Question: 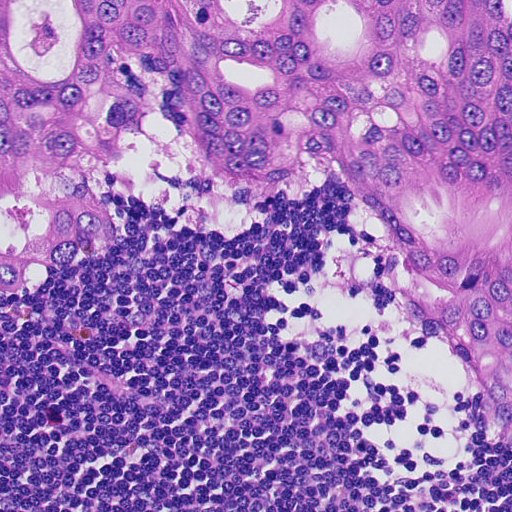
A 0.23-mm field of an H&E-stained sentinel lymph node from a breast-cancer patient (whole-slide image), shown at about 20×.
Estimate the proportion of this field that is metastatic tumour.

Choices:
 (A) about 50% or more
 (B) about 10% to 20%
 (C) about 5% or less
 (D) none: no tumour is outlined
 (E) about 25% to 45%

Answer: (A) about 50% or more
About 50% of the field is tumour.
Tumour region outline (a closed clockwise path, crop pixels): (0, 0), (511, 0), (511, 452), (458, 355), (408, 306), (382, 238), (338, 181), (265, 202), (128, 186), (101, 248), (40, 287), (5, 291).
Question: 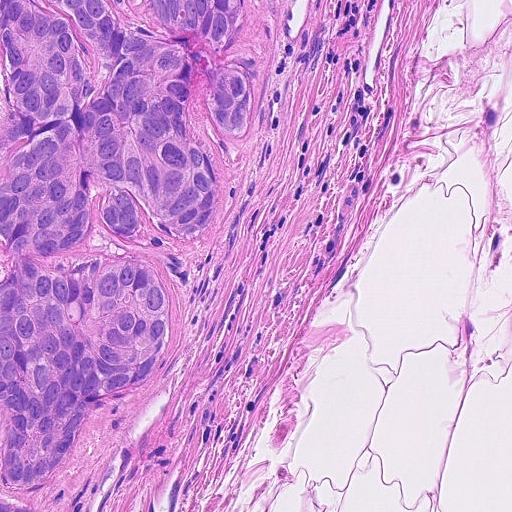
This is a crop of a whole-slide image: an H&E-stained breast-cancer sentinel lymph node section at roughly 20× magnification (the crop spans about 0.23 mm).
Estimate the proportion of this field that is metastatic tumour.

Choices:
 (A) none: no tumour is outlined
 (B) about 50% or more
 (C) about 25% to 45%
 (D) about 5% or less
 (E) about 10% to 20%

Answer: (C) about 25% to 45%
About 35% of the field is tumour.
Tumour region outline (a closed clockwise path, crop pixels): (0, 0), (239, 0), (234, 41), (262, 73), (263, 114), (249, 153), (228, 152), (230, 195), (214, 234), (182, 262), (157, 246), (178, 287), (180, 328), (132, 394), (94, 410), (56, 486), (23, 496), (50, 511), (0, 511).
Question: 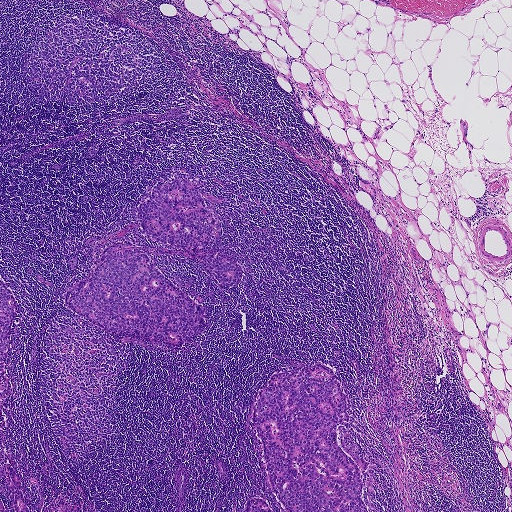
Lymph node section stained with H&E, from a whole-slide image of a breast-cancer sentinel node. Magnification about 2.5×, about 1.9 mm across the frame.
Estimate the proportion of this field that is metastatic tumour.

Choices:
 (A) about 10% to 20%
 (B) about 50% or more
 (C) about 5% or less
 (D) about 25% to 45%
 (E) none: no tumour is outlined

Answer: (A) about 10% to 20%
About 10% of the field is tumour.
Six metastatic tumour regions, each outlined as a closed clockwise path in crop pixels (x, y), largest first: region 1: (320, 364), (328, 366), (341, 379), (349, 404), (349, 421), (337, 431), (340, 445), (348, 455), (362, 458), (367, 464), (362, 474), (361, 498), (368, 511), (289, 511), (267, 483), (258, 437), (245, 418), (254, 396), (274, 372); region 2: (113, 241), (145, 249), (159, 269), (207, 316), (207, 327), (195, 344), (160, 350), (107, 336), (77, 317), (64, 299), (66, 288), (86, 277); region 3: (182, 176), (192, 181), (212, 208), (216, 219), (215, 230), (203, 249), (226, 251), (241, 266), (238, 287), (227, 287), (194, 256), (151, 240), (141, 226), (136, 216), (137, 205), (143, 195), (161, 180); region 4: (0, 278), (14, 298), (15, 309), (7, 365), (14, 387), (4, 408), (8, 418), (2, 428), (0, 427); region 5: (4, 462), (19, 473), (21, 479), (20, 485), (23, 497), (33, 511), (15, 511), (9, 497), (8, 487), (0, 476), (0, 466); region 6: (255, 497), (261, 498), (266, 502), (272, 511), (242, 511), (242, 509), (249, 498).
Question: 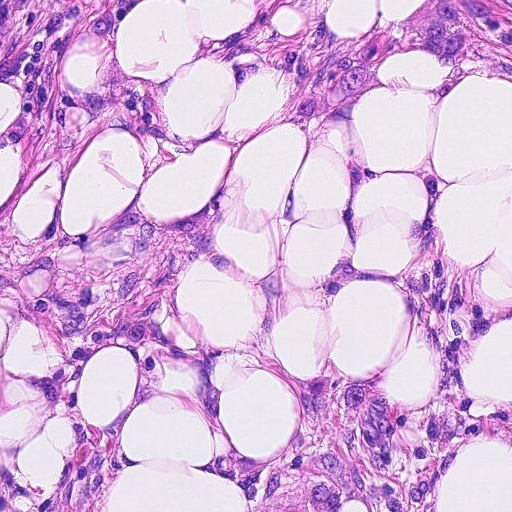
A 0.23-mm field of an H&E-stained sentinel lymph node from a breast-cancer patient (whole-slide image), shown at about 20×.
Estimate the proportion of this field that is metastatic tumour.

Choices:
 (A) none: no tumour is outlined
 (B) about 10% to 20%
 (C) about 5% or less
 (D) about 50% or more
 (E) about 25% to 45%

Answer: (D) about 50% or more
About 60% of the field is tumour.
Two metastatic tumour regions, each outlined as a closed clockwise path in crop pixels (x, y), largest first: region 1: (0, 0), (136, 0), (119, 70), (166, 80), (196, 138), (158, 168), (103, 128), (60, 189), (56, 166), (33, 178), (12, 224), (80, 240), (118, 212), (209, 203), (240, 266), (200, 262), (172, 298), (222, 358), (243, 450), (302, 426), (254, 344), (258, 272), (281, 260), (280, 373), (413, 409), (430, 391), (390, 280), (320, 298), (309, 277), (353, 254), (393, 273), (416, 176), (444, 180), (452, 257), (511, 303), (511, 442), (474, 440), (440, 511), (0, 511); region 2: (292, 0), (330, 0), (320, 15), (334, 34), (358, 35), (423, 0), (511, 0), (511, 84), (414, 54), (390, 58), (380, 82), (348, 118), (324, 124), (310, 142), (280, 104), (290, 82), (278, 60), (257, 71), (234, 68), (210, 58), (196, 38), (246, 26).